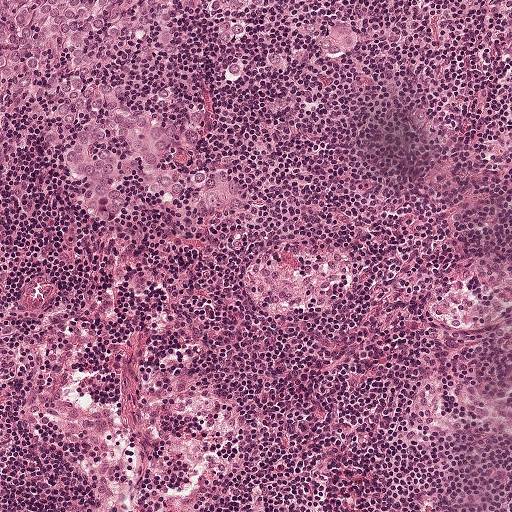
This is a crop of a whole-slide image: an H&E-stained breast-cancer sentinel lymph node section at roughly 10× magnification (the crop spans about 0.5 mm).
The outlined metastatic tumour's edge, as a closed clockwise path of 21 points: (0, 0), (278, 0), (218, 32), (189, 14), (180, 65), (141, 59), (122, 80), (131, 113), (148, 124), (202, 118), (180, 164), (234, 182), (237, 218), (167, 214), (132, 174), (120, 227), (101, 226), (80, 213), (32, 106), (12, 94), (1, 116).
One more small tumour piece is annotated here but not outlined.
About 15% of this field is tumour.